H&E-stained section of a sentinel lymph node (breast cancer), from a whole-slide image, viewed at about 10×: the field is about 0.46 mm across.
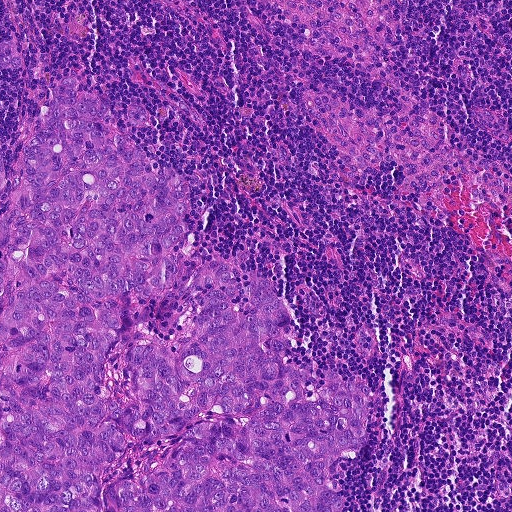
Question: Which parts of this field are metastatic tumour? Answer with the outline of each region, in pixels.
Answer: One metastatic tumour region; its boundary, reduced to 22 corners and listed clockwise: (75, 73), (154, 170), (187, 184), (186, 286), (147, 303), (146, 337), (181, 337), (218, 261), (239, 272), (237, 313), (264, 277), (272, 286), (290, 319), (283, 358), (369, 388), (365, 449), (336, 469), (343, 511), (0, 511), (0, 218), (20, 148), (64, 79).
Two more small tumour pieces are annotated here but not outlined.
The annotated tumour makes up about 40% of the crop.